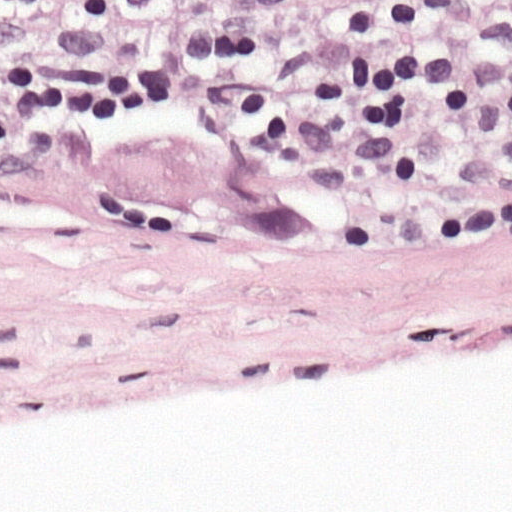
A 0.12-mm field of an H&E-stained sentinel lymph node from a breast-cancer patient (whole-slide image), shown at about 40×.
Metastatic tumour outline, simplified to 12 points and listed clockwise in crop pixels (x, y): (58, 120), (89, 126), (96, 155), (132, 137), (182, 134), (233, 144), (278, 170), (314, 213), (308, 244), (242, 237), (105, 192), (51, 164).
About 5% of the image area is annotated as tumour.